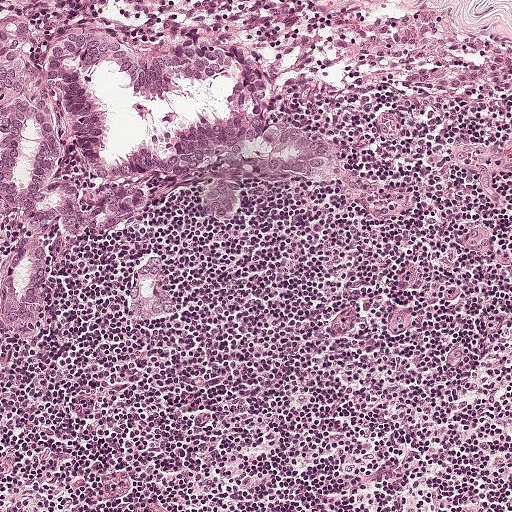
A 0.5-mm field of an H&E-stained sentinel lymph node from a breast-cancer patient (whole-slide image), shown at about 10×.
Boundaries of two metastatic tumour regions, simplified and listed clockwise, largest first: region 1: (0, 17), (59, 39), (106, 30), (153, 60), (188, 37), (247, 40), (274, 68), (276, 118), (333, 138), (342, 175), (319, 186), (259, 180), (243, 220), (221, 229), (198, 209), (207, 178), (196, 178), (162, 196), (122, 238), (54, 237), (58, 280), (36, 331), (9, 329); region 2: (157, 254), (162, 258), (166, 268), (169, 292), (176, 307), (175, 312), (170, 316), (163, 318), (145, 319), (126, 312), (128, 289), (134, 269), (142, 258).
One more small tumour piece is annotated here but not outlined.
Tumour covers about 25% of the frame.